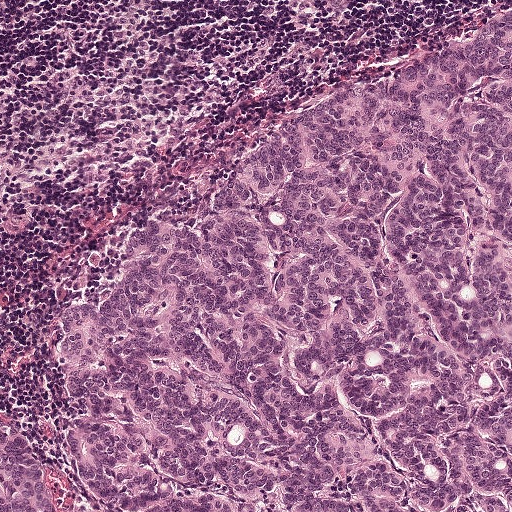
A 0.5-mm field of an H&E-stained sentinel lymph node from a breast-cancer patient (whole-slide image), shown at about 10×.
Question: Describe where the metastatic carcinoma lies in this crop.
Answer: Metastatic tumour outline, simplified to 13 points and listed clockwise in crop pixels (x, y): (511, 0), (511, 511), (0, 511), (0, 403), (52, 434), (42, 408), (48, 326), (97, 286), (145, 217), (241, 137), (350, 74), (470, 25), (492, 2).
Tumour covers about 70% of the frame.